Question: 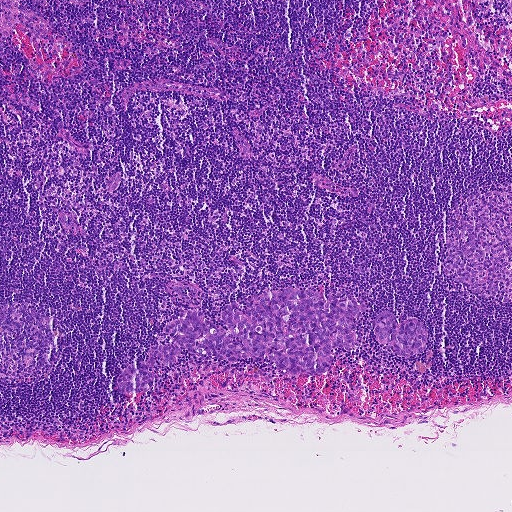
H&E-stained section of a sentinel lymph node (breast cancer), from a whole-slide image, viewed at about 5×: the field is about 0.93 mm across.
Roughly what share of this field is metastatic tumour?

Choices:
 (A) none: no tumour is outlined
 (B) about 5% or less
 (C) about 50% or more
 (D) about 25% to 45%
 (E) about 10% to 20%

Answer: (B) about 5% or less
Two metastatic tumour regions, each outlined as a closed clockwise path in crop pixels (x, y), largest first: region 1: (286, 286), (368, 305), (354, 319), (350, 350), (331, 348), (328, 372), (290, 376), (264, 358), (232, 362), (182, 350), (171, 366), (155, 359), (150, 388), (126, 394), (117, 386), (118, 372), (171, 341), (163, 330), (182, 311), (201, 312), (229, 332), (223, 308), (245, 308), (256, 293); region 2: (386, 310), (392, 312), (398, 324), (409, 318), (421, 321), (426, 333), (426, 346), (424, 352), (412, 356), (405, 356), (380, 346), (376, 341), (372, 322), (374, 316).
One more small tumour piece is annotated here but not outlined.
About 5% of the field is tumour.